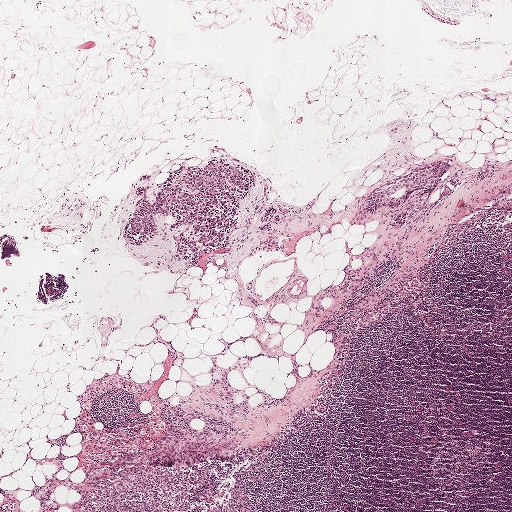
A 2.0-mm field of an H&E-stained sentinel lymph node from a breast-cancer patient (whole-slide image), shown at about 2.5×.
Two metastatic tumour regions, each outlined as a closed clockwise path in crop pixels (x, y), largest first: region 1: (219, 158), (249, 168), (254, 186), (239, 203), (228, 240), (181, 254), (174, 240), (187, 227), (168, 230), (175, 220), (156, 213), (160, 228), (155, 236), (140, 245), (125, 236), (138, 196), (134, 190), (144, 183), (136, 175), (150, 172), (146, 192), (154, 201), (166, 175), (182, 166); region 2: (444, 161), (452, 162), (453, 166), (438, 179), (428, 203), (406, 225), (391, 228), (388, 223), (422, 194), (422, 189), (412, 191), (401, 206), (393, 211), (380, 211), (372, 216), (363, 212), (364, 201), (374, 190), (388, 185), (427, 165).
About 5% of the image area is annotated as tumour.